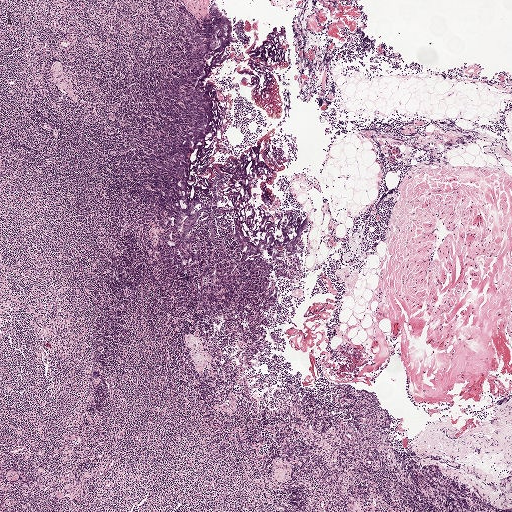
H&E-stained section of a sentinel lymph node (breast cancer), from a whole-slide image, viewed at about 2.5×: the field is about 2.0 mm across.